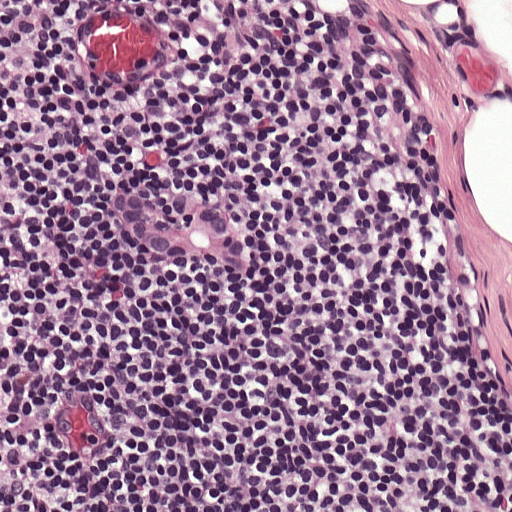
A 0.25-mm field of an H&E-stained sentinel lymph node from a breast-cancer patient (whole-slide image), shown at about 20×.
Metastatic tumour outline, simplified to 13 points and listed clockwise in crop pixels (x, y): (121, 186), (173, 186), (212, 198), (252, 224), (260, 240), (261, 260), (255, 280), (236, 285), (200, 272), (180, 272), (162, 263), (107, 214), (106, 194).
About 5% of this field is tumour.